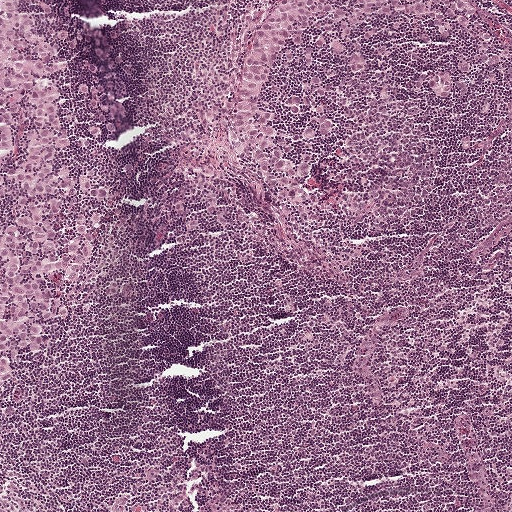
A 1-mm field of an H&E-stained sentinel lymph node from a breast-cancer patient (whole-slide image), shown at about 5×.
This field holds annotated metastatic tumour.
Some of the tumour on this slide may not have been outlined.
Boundaries of two metastatic tumour regions, simplified and listed clockwise, largest first: region 1: (0, 0), (40, 0), (75, 46), (73, 59), (64, 59), (62, 117), (76, 160), (107, 190), (110, 204), (72, 322), (0, 402); region 2: (283, 0), (452, 0), (490, 45), (490, 61), (511, 76), (511, 95), (498, 83), (488, 93), (470, 80), (464, 102), (451, 95), (431, 105), (425, 85), (451, 76), (471, 52), (460, 35), (441, 46), (408, 21), (369, 51), (360, 83), (323, 60), (314, 66), (321, 104), (282, 76), (262, 80), (264, 95), (301, 107), (327, 132), (290, 160), (290, 167), (307, 163), (313, 236), (220, 146), (222, 102), (247, 45).
About 20% of the image area is annotated as tumour.